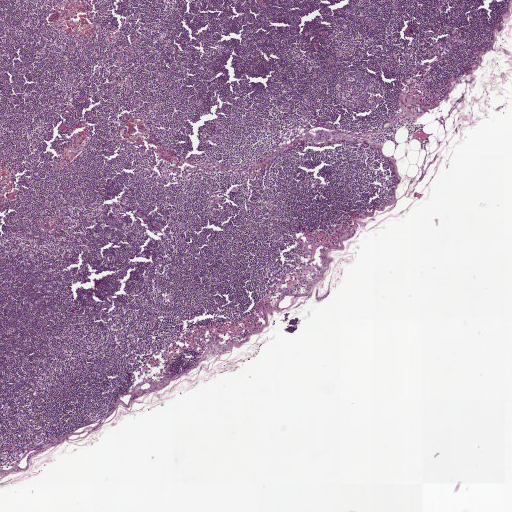
H&E-stained section of a sentinel lymph node (breast cancer), from a whole-slide image, viewed at about 2.5×: the field is about 2.0 mm across.
Metastatic tumour outline, simplified to 18 points and listed clockwise in crop pixels (x, y): (322, 129), (330, 131), (335, 130), (339, 131), (340, 133), (338, 136), (334, 137), (331, 140), (327, 141), (317, 142), (311, 142), (302, 140), (303, 139), (308, 132), (310, 132), (315, 135), (315, 131), (316, 130).
Tumour covers under 5% of the frame.